Image:
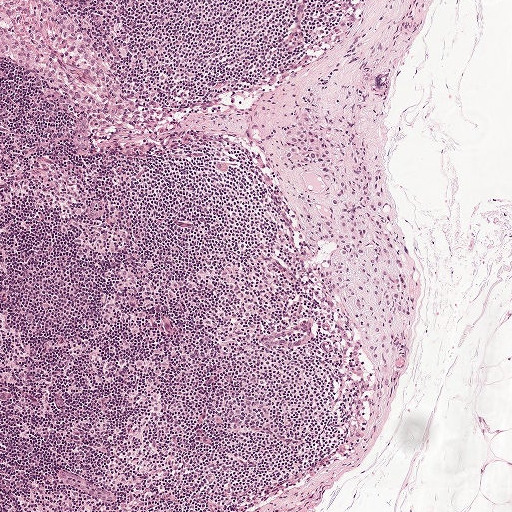
A 1-mm field of an H&E-stained sentinel lymph node from a breast-cancer patient (whole-slide image), shown at about 5×.
Question:
Outline the metastatic carcinoma in this image, as closed paths of (x, y) pixel coordinates.
Answer:
The outlined metastatic tumour's edge, as a closed clockwise path of 23 points: (300, 113), (324, 123), (343, 150), (378, 162), (382, 208), (399, 229), (414, 302), (407, 319), (392, 319), (394, 345), (382, 392), (366, 356), (350, 356), (350, 345), (363, 338), (362, 322), (334, 284), (335, 247), (318, 224), (328, 210), (328, 186), (279, 161), (284, 131).
About 5% of the image area is annotated as tumour.